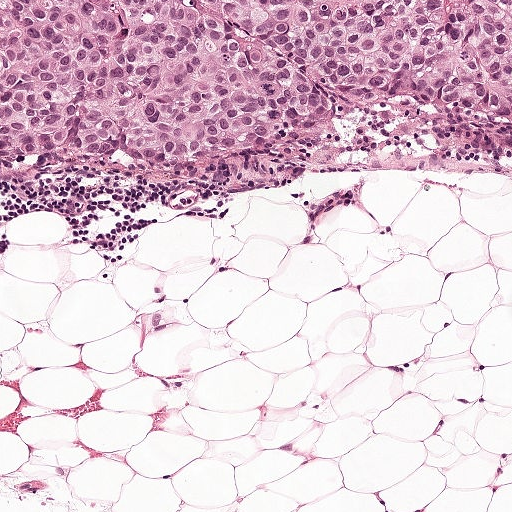
This is a crop of a whole-slide image: an H&E-stained breast-cancer sentinel lymph node section at roughly 10× magnification (the crop spans about 0.5 mm).
Tumour region outline (a closed clockwise path, crop pixels): (0, 0), (511, 0), (511, 136), (479, 123), (374, 120), (253, 176), (3, 182).
Tumour covers about 30% of the frame.